Image:
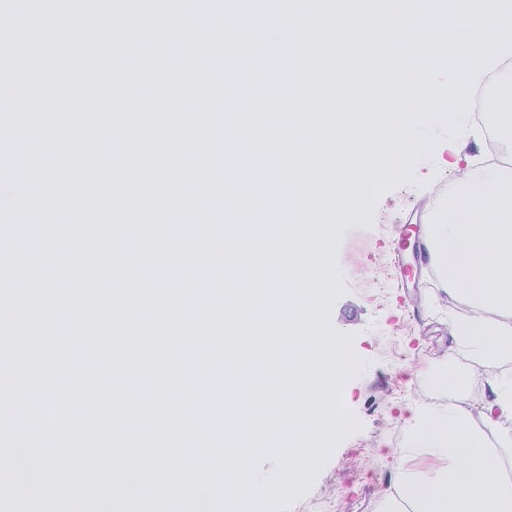
This is a crop of a whole-slide image: an H&E-stained breast-cancer sentinel lymph node section at roughly 20× magnification (the crop spans about 0.26 mm).
Question:
Outline the metastatic carcinoma in this image, as closed paths of (x, y) pixel coordinates.
Answer:
One metastatic tumour region; its boundary, reduced to 4 corners and listed clockwise: (384, 296), (382, 339), (325, 335), (329, 297).
Under 5% of this field is tumour.